Question: 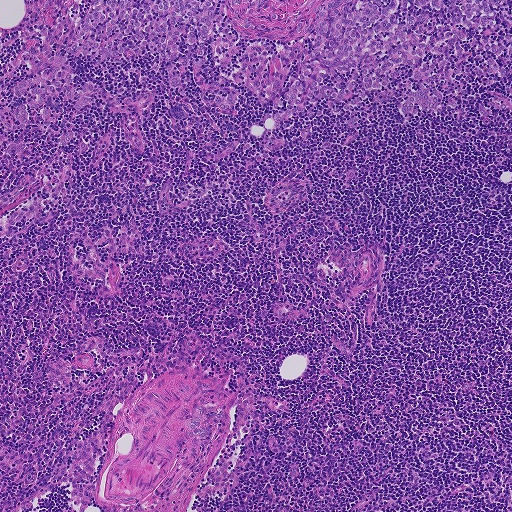
A 0.93-mm field of an H&E-stained sentinel lymph node from a breast-cancer patient (whole-slide image), shown at about 5×.
Roughly what share of this field is metastatic tumour?

Choices:
 (A) about 25% to 45%
 (B) about 5% or less
 (C) none: no tumour is outlined
 (D) about 50% or more
 (E) about 10% to 20%

Answer: (E) about 10% to 20%
Outlines of two tumour regions, largest first (closed clockwise paths, crop pixels): region 1: (511, 0), (492, 39), (511, 34), (511, 63), (484, 52), (509, 69), (483, 85), (460, 44), (462, 73), (432, 88), (460, 105), (402, 121), (422, 80), (396, 66), (380, 92), (398, 98), (353, 106), (344, 144), (342, 100), (261, 123), (271, 102), (232, 74), (271, 40), (228, 23), (231, 66), (210, 34), (201, 65), (200, 20), (169, 60), (130, 35), (98, 65), (68, 54), (94, 97), (46, 128), (26, 105), (11, 130), (0, 111), (31, 96), (13, 87), (89, 4); region 2: (227, 93), (232, 94), (234, 97), (235, 105), (234, 109), (230, 111), (221, 110), (218, 106), (214, 99), (217, 95), (224, 100), (226, 97).
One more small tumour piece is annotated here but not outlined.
About 15% of the field is tumour.